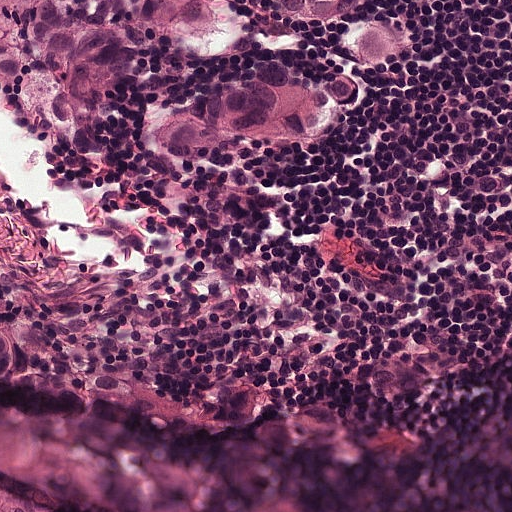
Lymph node section stained with H&E, from a whole-slide image of a breast-cancer sentinel node. Magnification about 20×, about 0.25 mm across the frame.
Outlines of three tumour regions, largest first (closed clockwise paths, crop pixels): region 1: (0, 0), (386, 0), (411, 40), (411, 64), (360, 96), (304, 164), (150, 156), (0, 119); region 2: (0, 276), (62, 292), (108, 314), (132, 344), (148, 402), (151, 402), (130, 405), (114, 400), (48, 397), (0, 385); region 3: (0, 483), (2, 484), (16, 488), (38, 494), (60, 502), (79, 504), (90, 506), (111, 511), (0, 511).
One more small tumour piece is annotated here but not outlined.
The annotated tumour makes up about 25% of the crop.